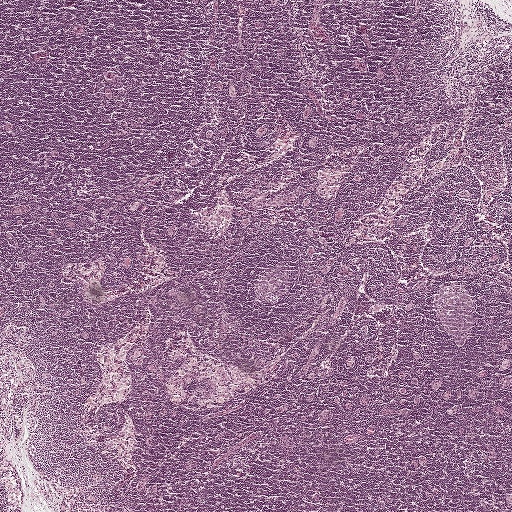
A 2.0-mm field of an H&E-stained sentinel lymph node from a breast-cancer patient (whole-slide image), shown at about 2.5×.
Question: Does this lymph node field contain metastatic tumour?
Answer: No: no metastatic tumour is outlined anywhere in this field.